H&E-stained section of a sentinel lymph node (breast cancer), from a whole-slide image, viewed at about 5×: the field is about 1 mm across.
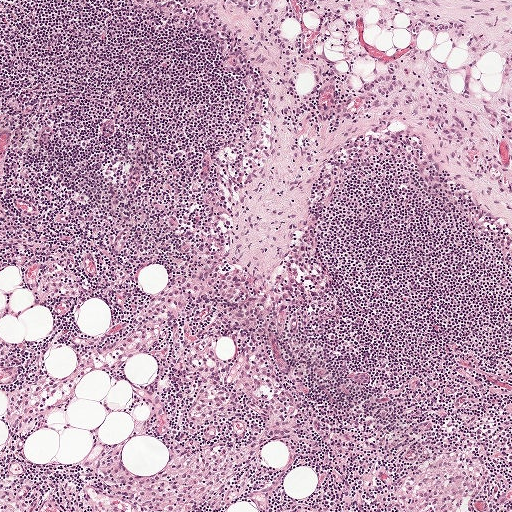
The outlined metastatic tumour's edge, as a closed clockwise path of 10 points: (214, 0), (511, 0), (511, 192), (454, 175), (401, 134), (370, 138), (346, 160), (310, 172), (292, 155), (263, 60).
About 15% of this field is tumour.